Image:
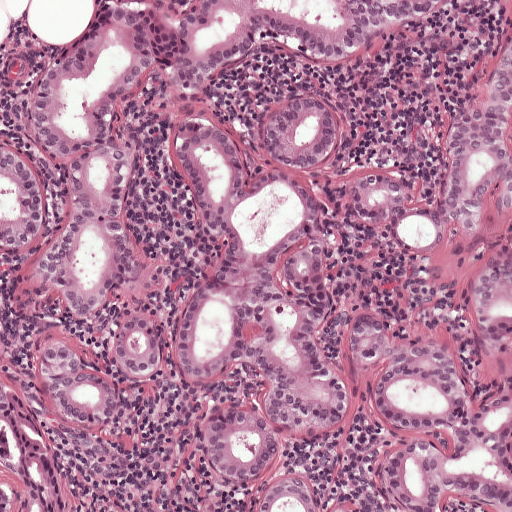
This is a crop of a whole-slide image: an H&E-stained breast-cancer sentinel lymph node section at roughly 10× magnification (the crop spans about 0.5 mm).
Question:
Where is the metastatic tumour in this field?
Answer:
The outlined metastatic tumour's edge, as a closed clockwise path of 16 points: (106, 0), (170, 17), (192, 0), (462, 0), (410, 58), (350, 71), (337, 130), (398, 137), (453, 110), (494, 0), (511, 0), (511, 511), (0, 511), (0, 139), (18, 132), (34, 76).
About 95% of the image area is annotated as tumour.

Image:
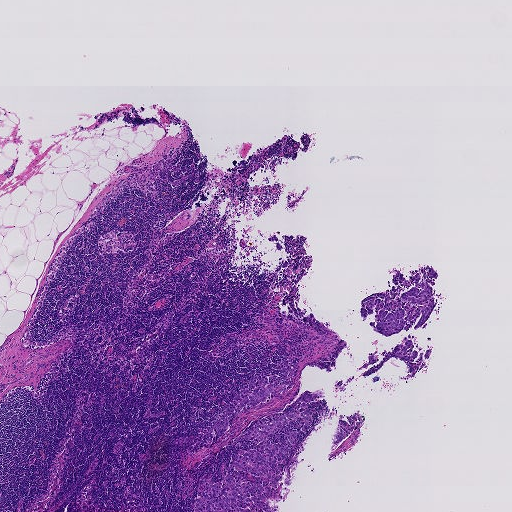
A 1.9-mm field of an H&E-stained sentinel lymph node from a breast-cancer patient (whole-slide image), shown at about 2.5×.
Question:
Where is the metastatic tumour in this field?
Answer:
Boundaries of six metastatic tumour regions, simplified and listed clockwise, largest first: region 1: (306, 390), (318, 394), (307, 404), (313, 416), (307, 432), (301, 432), (305, 422), (300, 418), (269, 434), (281, 447), (287, 443), (285, 434), (298, 432), (280, 462), (283, 479), (289, 476), (290, 483), (280, 480), (280, 498), (269, 502), (277, 510), (195, 511), (198, 487), (183, 497), (186, 478), (192, 478), (198, 486), (204, 477), (215, 482), (238, 471), (228, 464), (236, 454), (258, 450), (267, 441), (239, 435), (260, 419), (290, 410); region 2: (427, 265), (435, 269), (435, 283), (429, 282), (435, 305), (418, 328), (413, 330), (421, 313), (401, 332), (388, 336), (371, 327), (369, 322), (375, 325), (374, 309), (366, 320), (361, 318), (360, 304), (368, 295), (395, 286), (391, 281), (393, 270), (402, 272), (407, 280); region 3: (263, 375), (267, 375), (269, 382), (276, 385), (293, 383), (293, 387), (284, 393), (243, 413), (214, 445), (194, 451), (187, 450), (189, 446), (207, 434), (232, 402), (236, 393), (245, 389), (256, 377), (257, 377), (255, 386); region 4: (412, 334), (413, 344), (411, 353), (414, 350), (418, 352), (413, 362), (417, 359), (421, 350), (424, 355), (425, 351), (431, 349), (428, 360), (422, 357), (417, 370), (412, 377), (405, 359), (395, 357), (388, 358), (387, 354), (398, 344), (403, 342), (403, 337); region 5: (354, 412), (359, 414), (360, 424), (346, 438), (333, 446), (332, 442), (338, 423), (338, 416), (340, 414), (344, 415), (342, 419), (350, 423), (346, 416), (351, 416); region 6: (376, 350), (377, 351), (375, 355), (377, 359), (375, 363), (361, 368), (356, 368), (368, 361), (367, 358), (367, 353), (373, 352).
About 5% of this field is tumour.

Image:
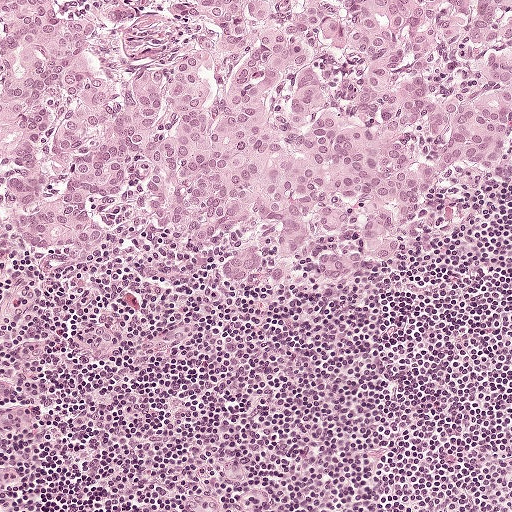
Lymph node section stained with H&E, from a whole-slide image of a breast-cancer sentinel node. Magnification about 10×, about 0.5 mm across the frame.
Question:
Where is the metastatic tumour in this field?
Answer:
The outlined metastatic tumour's edge, as a closed clockwise path of 20 points: (0, 0), (511, 0), (511, 188), (490, 171), (451, 168), (390, 267), (362, 267), (332, 286), (318, 279), (316, 245), (280, 291), (247, 291), (218, 275), (256, 249), (252, 237), (210, 248), (142, 237), (72, 262), (28, 252), (1, 208).
The annotated tumour makes up about 50% of the crop.

Image:
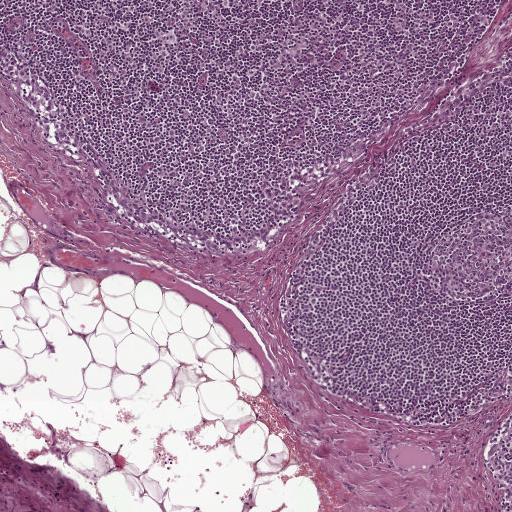
A 1-mm field of an H&E-stained sentinel lymph node from a breast-cancer patient (whole-slide image), shown at about 5×.
Question:
Where is the metastatic tumour in this field?
Answer:
Tumour region outline (a closed clockwise path, crop pixels): (361, 140), (362, 142), (362, 149), (360, 153), (349, 158), (345, 158), (343, 154), (345, 150), (348, 146).
Tumour covers under 5% of the frame.